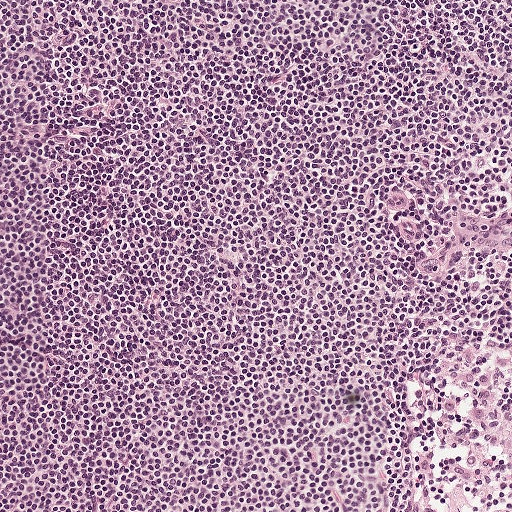
H&E-stained section of a sentinel lymph node (breast cancer), from a whole-slide image, viewed at about 10×: the field is about 0.5 mm across.